Question: 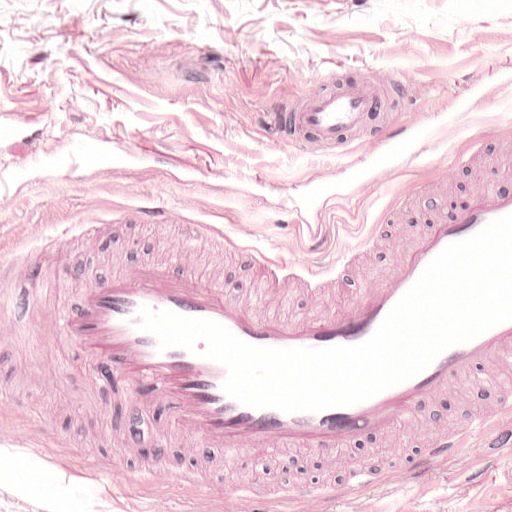
At roughly what magnification is this field shown?

Choices:
 (A) about 20×
 (B) about 5×
 (C) about 2.5×
 (D) about 40×
 (E) about 10×

Answer: (A) about 20×
Lymph node section stained with H&E, from a whole-slide image of a breast-cancer sentinel node. Magnification about 20×, about 0.25 mm across the frame.